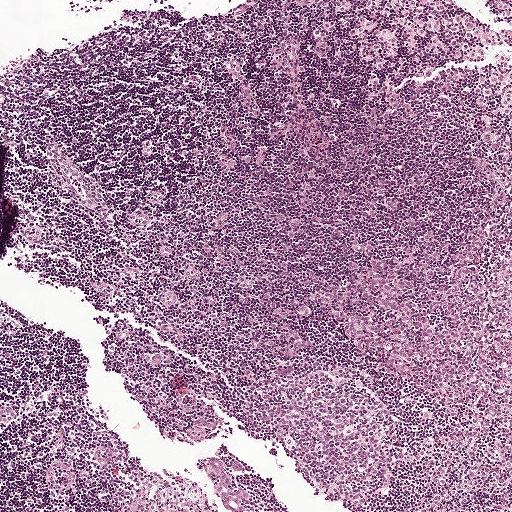
Lymph node section stained with H&E, from a whole-slide image of a breast-cancer sentinel node. Magnification about 5×, about 1 mm across the frame.
Tumour region outline (a closed clockwise path, crop pixels): (511, 195), (511, 423), (492, 404), (432, 399), (337, 342), (318, 293), (338, 267), (356, 255), (389, 252), (433, 232), (466, 239), (483, 232).
About 10% of this field is tumour.